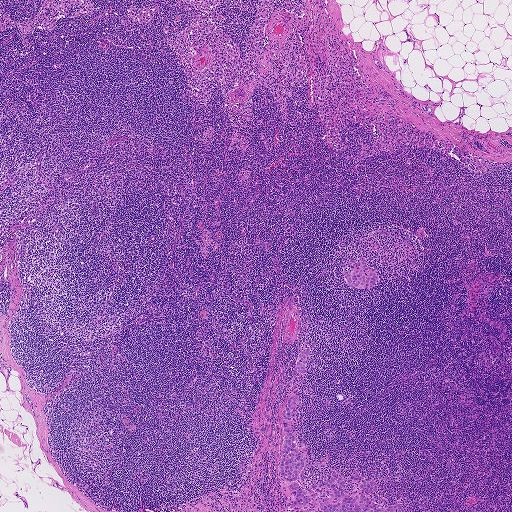
This is a crop of a whole-slide image: an H&E-stained breast-cancer sentinel lymph node section at roughly 2.5× magnification (the crop spans about 1.9 mm).
Outlines of three tumour regions, largest first (closed clockwise paths, crop pixels): region 1: (292, 395), (298, 397), (298, 403), (292, 412), (292, 431), (298, 448), (307, 454), (308, 459), (298, 481), (302, 486), (311, 489), (312, 483), (329, 479), (333, 470), (344, 478), (344, 490), (349, 494), (355, 493), (361, 491), (359, 484), (348, 479), (351, 473), (356, 473), (360, 474), (357, 481), (360, 483), (368, 480), (377, 486), (376, 491), (366, 494), (382, 506), (382, 511), (322, 511), (315, 501), (305, 507), (290, 505), (294, 494), (278, 466), (283, 438), (281, 411); region 2: (353, 262), (365, 262), (378, 274), (378, 280), (376, 285), (370, 288), (358, 289), (346, 283), (344, 271), (351, 270), (349, 267); region 3: (304, 347), (309, 349), (309, 356), (306, 361), (306, 374), (299, 374), (295, 363), (299, 351).
Under 5% of the image area is annotated as tumour.